Lymph node section stained with H&E, from a whole-slide image of a breast-cancer sentinel node. Magnification about 5×, about 0.93 mm across the frame.
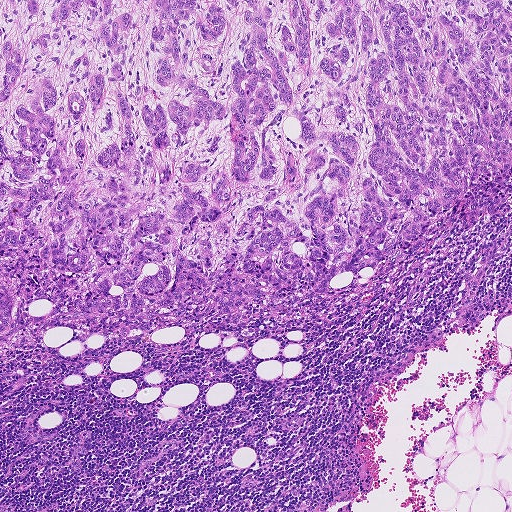
Tumour region outline (a closed clockwise path, crop pixels): (0, 0), (511, 0), (511, 168), (477, 176), (429, 212), (424, 233), (388, 231), (376, 264), (333, 276), (324, 291), (314, 293), (310, 272), (293, 288), (266, 286), (239, 305), (234, 325), (192, 302), (135, 317), (126, 337), (108, 319), (40, 322), (51, 304), (39, 299), (1, 342).
About 55% of this field is tumour.